Image:
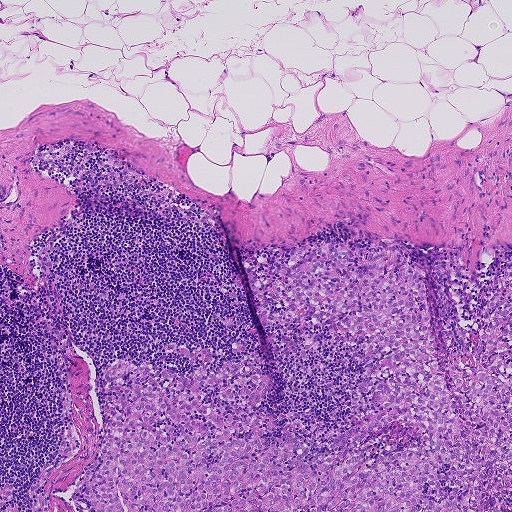
H&E-stained section of a sentinel lymph node (breast cancer), from a whole-slide image, viewed at about 5×: the field is about 0.93 mm across.
Question:
Outline the metastatic carcinoma in this image, as closed paths of (x, y) pixel coordinates.
Answer:
Two metastatic tumour regions, each outlined as a closed clockwise path in crop pixels (x, y), largest first: region 1: (298, 249), (409, 249), (447, 371), (473, 370), (509, 263), (511, 511), (94, 511), (116, 360), (246, 362), (272, 378), (254, 410), (277, 416), (269, 442), (288, 428), (306, 460), (387, 410), (357, 388), (362, 344), (261, 323); region 2: (8, 483), (12, 485), (12, 496), (10, 501), (0, 507), (0, 487).
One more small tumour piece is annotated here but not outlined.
About 25% of this field is tumour.